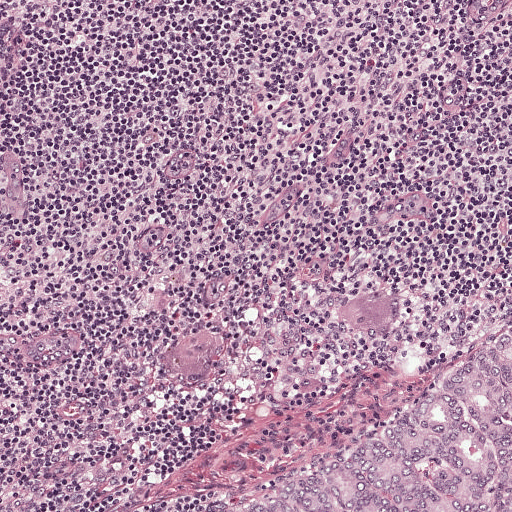
A 0.5-mm field of an H&E-stained sentinel lymph node from a breast-cancer patient (whole-slide image), shown at about 10×.
The outlined metastatic tumour's edge, as a closed clockwise path of 5 points: (511, 312), (511, 511), (206, 511), (358, 441), (484, 324).
The annotated tumour makes up about 10% of the crop.